Lymph node section stained with H&E, from a whole-slide image of a breast-cancer sentinel node. Magnification about 10×, about 0.46 mm across the frame.
Image:
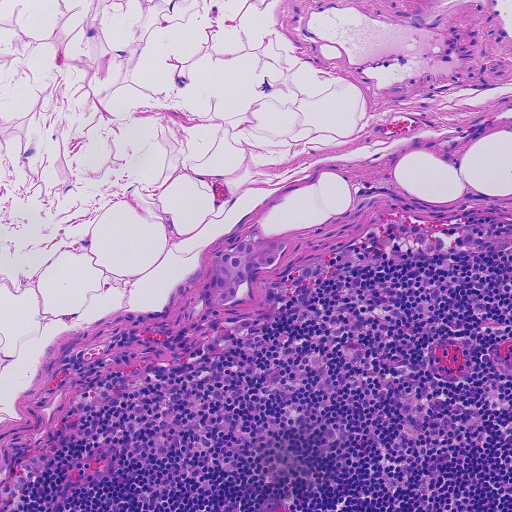
Question:
Where is the metastatic tumour in this field? Give each region's outline as (x, y) pixel points.
Answer:
Metastatic tumour outline, simplified to 17 points and listed clockwise in crop pixels (x, y): (264, 236), (290, 240), (288, 250), (280, 254), (277, 264), (270, 269), (261, 269), (252, 275), (234, 300), (210, 308), (201, 306), (198, 301), (197, 291), (209, 266), (210, 252), (236, 246), (242, 240).
Under 5% of this field is tumour.